Question: 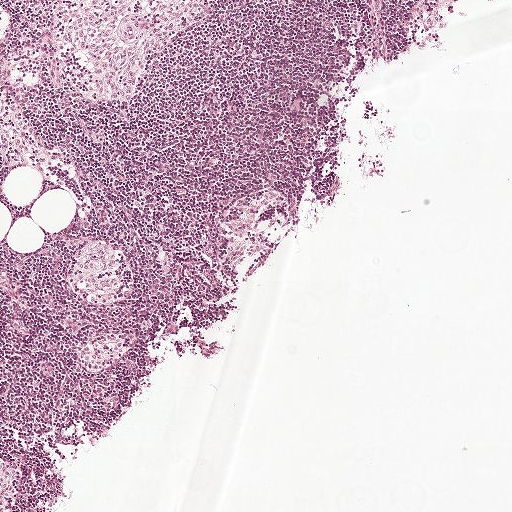
Which magnification is this H&E lymph node field most likely shown at?

Choices:
 (A) about 20×
 (B) about 10×
 (C) about 5×
 (D) about 2.5×
 (E) about 40×

Answer: (C) about 5×
This is a crop of a whole-slide image: an H&E-stained breast-cancer sentinel lymph node section at roughly 5× magnification (the crop spans about 1 mm).